Question: 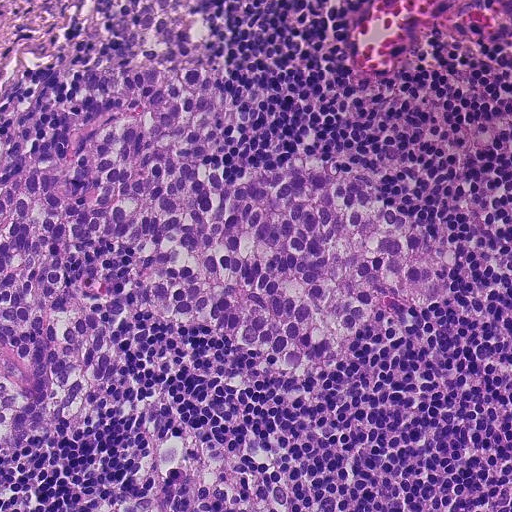
A 0.23-mm field of an H&E-stained sentinel lymph node from a breast-cancer patient (whole-slide image), shown at about 20×.
Roughly what share of this field is metastatic tumour?

Choices:
 (A) about 50% or more
 (B) none: no tumour is outlined
 (C) about 25% to 45%
 (D) about 10% to 20%
 (E) about 5% or less

Answer: (C) about 25% to 45%
About 40% of the field is tumour.
Metastatic tumour outline, simplified to 23 points and listed clockwise in crop pixels (x, y): (213, 0), (237, 34), (222, 72), (268, 94), (206, 160), (224, 180), (310, 154), (373, 169), (382, 200), (457, 250), (447, 294), (422, 332), (365, 323), (288, 378), (210, 324), (132, 312), (92, 423), (0, 448), (0, 189), (126, 108), (83, 85), (125, 42), (116, 16).